Question: 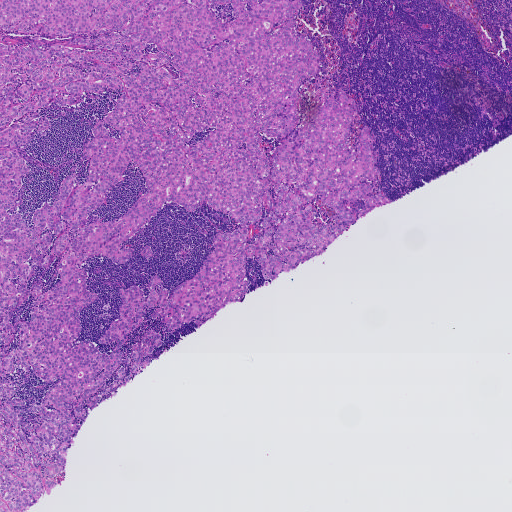
A 1.9-mm field of an H&E-stained sentinel lymph node from a breast-cancer patient (whole-slide image), shown at about 2.5×.
What fraction of the image area is metastatic tumour?

Choices:
 (A) about 50% or more
 (B) about 10% to 20%
 (C) about 5% or less
 (D) none: no tumour is outlined
 (E) about 25% to 45%

Answer: (E) about 25% to 45%
About 45% of the field is tumour.
Metastatic tumour outline, simplified to 24 points and listed clockwise in crop pixels (x, y): (0, 0), (302, 0), (319, 67), (296, 126), (261, 133), (267, 157), (346, 91), (371, 192), (392, 200), (342, 202), (348, 225), (315, 198), (343, 232), (268, 285), (248, 257), (243, 301), (202, 325), (143, 309), (124, 358), (151, 328), (163, 344), (86, 404), (26, 511), (0, 511).